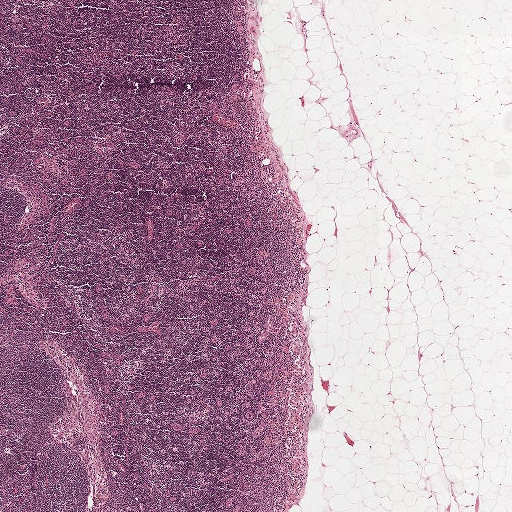
A 2.0-mm field of an H&E-stained sentinel lymph node from a breast-cancer patient (whole-slide image), shown at about 2.5×.
Boundaries of two metastatic tumour regions, simplified and listed clockwise, largest first: region 1: (297, 319), (298, 329), (299, 332), (307, 335), (307, 339), (306, 343), (304, 343), (300, 343), (297, 335), (295, 334), (290, 333), (288, 331), (289, 325), (292, 321), (294, 320); region 2: (294, 342), (298, 342), (302, 346), (302, 347), (302, 352), (301, 356), (297, 357), (292, 357), (290, 356), (289, 353), (289, 350), (290, 346).
Tumour covers under 5% of the frame.